Image:
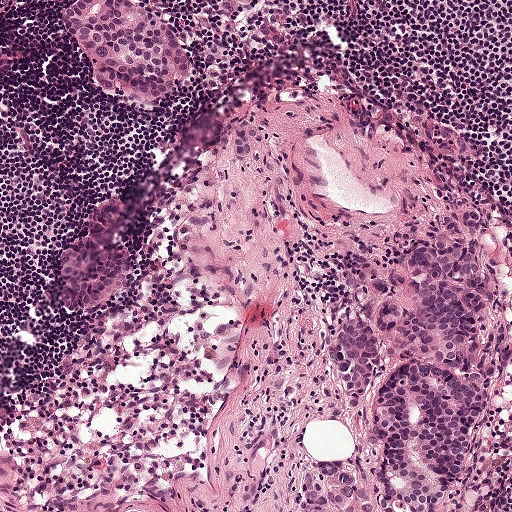
Lymph node section stained with H&E, from a whole-slide image of a breast-cancer sentinel node. Magnification about 10×, about 0.5 mm across the frame.
Question:
Does this lymph node field contain metastatic tumour?
Answer:
Yes.
Outlines of three tumour regions, largest first (closed clockwise paths, crop pixels): region 1: (463, 226), (502, 228), (498, 365), (447, 511), (292, 511), (306, 479), (344, 454), (376, 449), (369, 406), (331, 391), (316, 365), (319, 330), (360, 308), (386, 278), (405, 271), (414, 253); region 2: (72, 0), (135, 0), (154, 16), (170, 22), (189, 49), (182, 87), (158, 103), (131, 103), (97, 89), (84, 74), (74, 39), (62, 26), (63, 11); region 3: (111, 196), (120, 197), (127, 233), (135, 252), (135, 276), (132, 284), (119, 307), (101, 313), (85, 313), (74, 294), (56, 287), (62, 242), (104, 207).
About 20% of the image area is annotated as tumour.